H&E-stained section of a sentinel lymph node (breast cancer), from a whole-slide image, viewed at about 20×: the field is about 0.25 mm across.
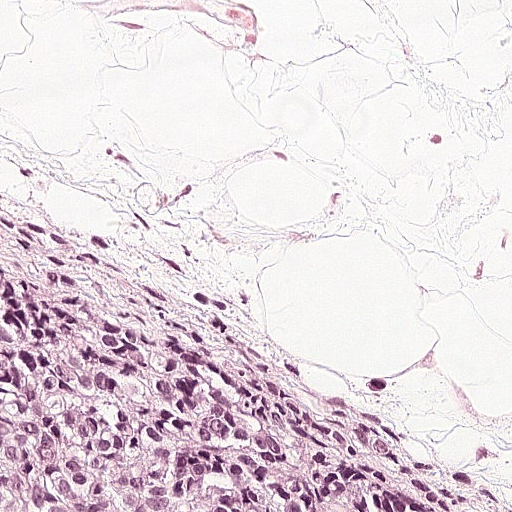
Metastatic tumour is annotated in this field.
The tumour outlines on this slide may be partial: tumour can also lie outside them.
Metastatic tumour outline, simplified to 6 points and listed clockwise in crop pixels (x, y): (0, 234), (136, 308), (272, 362), (333, 430), (476, 510), (0, 511).
About 25% of the image area is annotated as tumour.